Question: 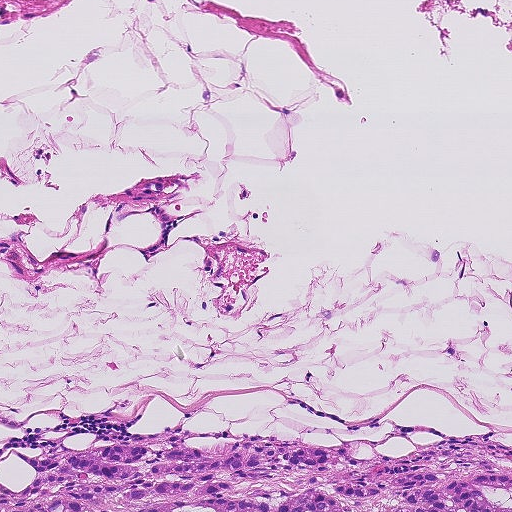
Which magnification is this H&E lymph node field most likely shown at?

Choices:
 (A) about 10×
 (B) about 2.5×
 (C) about 20×
 (D) about 40×
 (E) about 5×

Answer: (A) about 10×
This is a crop of a whole-slide image: an H&E-stained breast-cancer sentinel lymph node section at roughly 10× magnification (the crop spans about 0.46 mm).